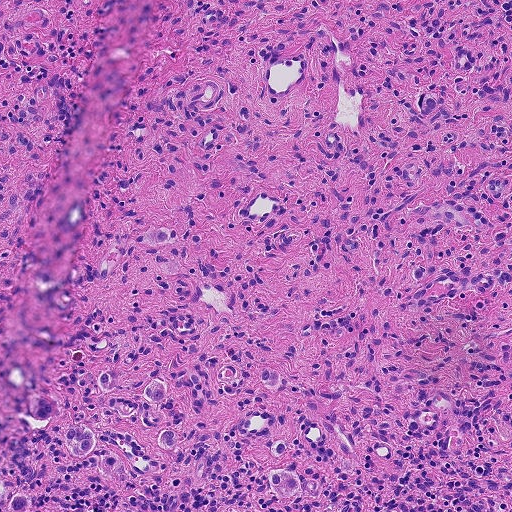
A 0.46-mm field of an H&E-stained sentinel lymph node from a breast-cancer patient (whole-slide image), shown at about 10×.
Two metastatic tumour regions, each outlined as a closed clockwise path in crop pixels (x, y), largest first: region 1: (71, 427), (84, 427), (95, 434), (96, 447), (110, 451), (120, 460), (124, 472), (111, 476), (99, 469), (94, 456), (80, 461), (68, 455), (62, 443), (64, 438); region 2: (274, 470), (286, 470), (298, 476), (299, 488), (292, 501), (280, 498), (270, 490), (264, 476).
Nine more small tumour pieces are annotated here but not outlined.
Under 5% of the image area is annotated as tumour.